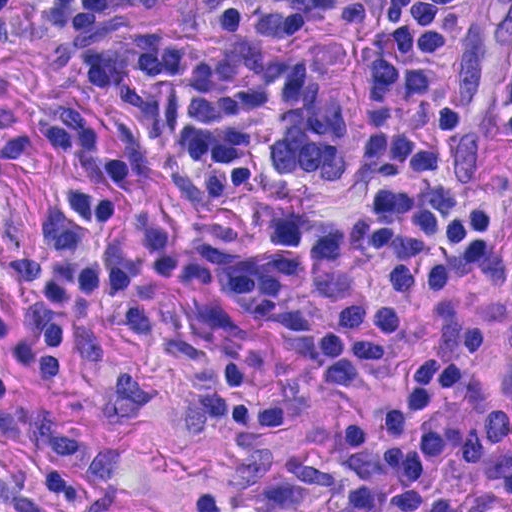
Lymph node section stained with H&E, from a whole-slide image of a breast-cancer sentinel node. Magnification about 40×, about 0.12 mm across the frame.
Boundaries of two metastatic tumour regions, simplified and listed clockwise, largest first: region 1: (301, 57), (355, 85), (364, 149), (334, 203), (269, 195), (255, 137); region 2: (0, 498), (19, 511), (0, 511).
The annotated tumour makes up about 5% of the crop.